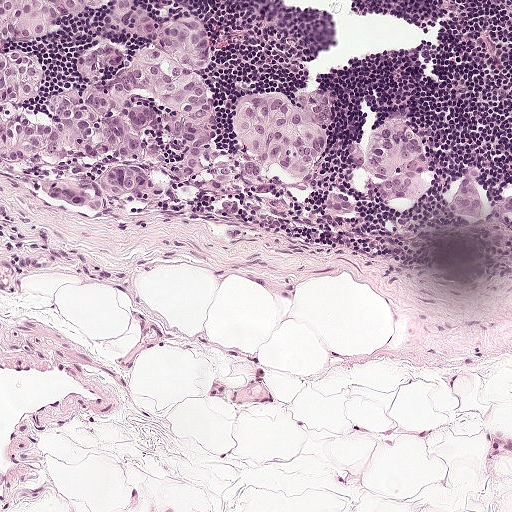
Lymph node section stained with H&E, from a whole-slide image of a breast-cancer sentinel node. Magnification about 10×, about 0.5 mm across the frame.
Seven metastatic tumour regions, each outlined as a closed clockwise path in crop pixels (x, y), largest first: region 1: (0, 0), (136, 0), (158, 22), (153, 36), (128, 36), (111, 2), (8, 40), (46, 70), (30, 105), (37, 123), (55, 96), (85, 86), (73, 70), (84, 53), (116, 46), (129, 65), (185, 15), (212, 46), (200, 75), (220, 145), (248, 152), (237, 113), (247, 90), (315, 90), (329, 110), (327, 164), (290, 180), (270, 163), (269, 194), (204, 196), (177, 175), (178, 148), (160, 132), (170, 110), (154, 97), (108, 115), (150, 112), (161, 165), (0, 162); region 2: (396, 118), (415, 126), (420, 133), (424, 152), (424, 191), (394, 201), (378, 194), (376, 186), (388, 180), (353, 167), (346, 152), (352, 138), (370, 142), (374, 139), (378, 124); region 3: (85, 173), (94, 175), (96, 183), (95, 187), (89, 190), (89, 194), (102, 196), (103, 200), (103, 208), (92, 212), (84, 206), (64, 200), (55, 200), (50, 198), (48, 193), (50, 183), (65, 176); region 4: (114, 166), (140, 166), (148, 170), (151, 179), (151, 186), (142, 193), (140, 198), (135, 198), (131, 194), (115, 195), (102, 185), (102, 180), (107, 176); region 5: (466, 167), (480, 167), (483, 169), (476, 184), (476, 196), (480, 207), (480, 217), (457, 216), (446, 211), (445, 208), (460, 190); region 6: (338, 191), (346, 194), (351, 200), (356, 202), (354, 212), (348, 215), (329, 210), (326, 208), (324, 204), (331, 193); region 7: (509, 197), (511, 197), (511, 217), (509, 217), (507, 214), (506, 214), (504, 212), (500, 212), (501, 204), (505, 203), (505, 200).
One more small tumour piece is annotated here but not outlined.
About 15% of the image area is annotated as tumour.